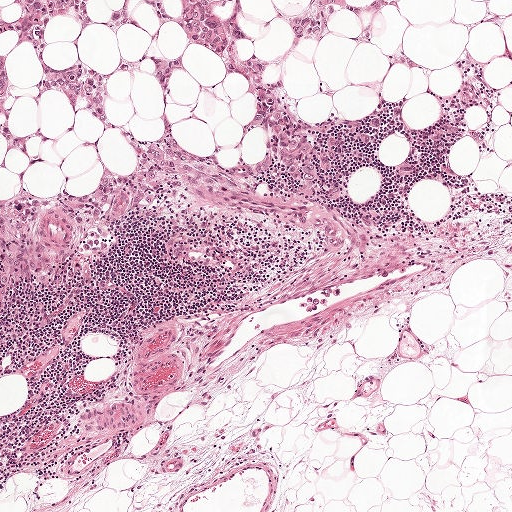
This is a crop of a whole-slide image: an H&E-stained breast-cancer sentinel lymph node section at roughly 5× magnification (the crop spans about 1 mm).
Question: Is any metastatic breast cancer visible in this crop?
Answer: Yes.
The outlined metastatic tumour's edge, as a closed clockwise path of 11 points: (0, 0), (511, 0), (508, 111), (467, 226), (360, 264), (255, 277), (221, 294), (190, 294), (159, 273), (102, 272), (1, 338).
About 50% of the image area is annotated as tumour.